Question: 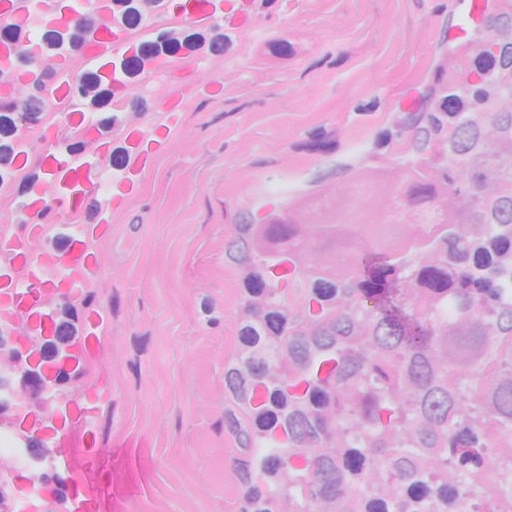
Which magnification is this H&E lymph node field most likely shown at?

Choices:
 (A) about 2.5×
 (B) about 5×
 (C) about 40×
 (D) about 10×
 (E) about 20×

Answer: (C) about 40×
Lymph node section stained with H&E, from a whole-slide image of a breast-cancer sentinel node. Magnification about 40×, about 0.13 mm across the frame.
Tumour region outline (a closed clockwise path, crop pixels): (378, 143), (435, 150), (504, 192), (456, 264), (366, 302), (249, 269), (225, 224), (271, 166).
Tumour covers about 10% of the frame.